Lymph node section stained with H&E, from a whole-slide image of a breast-cancer sentinel node. Magnification about 2.5×, about 1.9 mm across the frame.
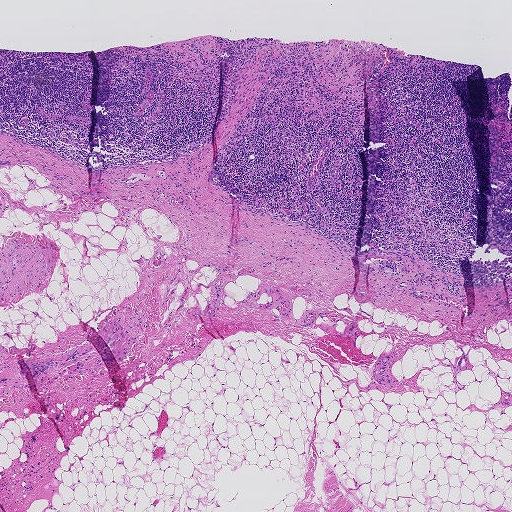
Question: Does this lymph node field contain metastatic tumour?
Answer: No. No metastatic tumour is outlined in this field.